Image:
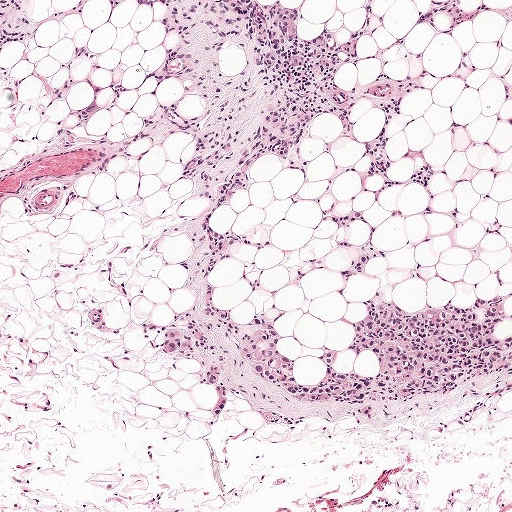
Lymph node section stained with H&E, from a whole-slide image of a breast-cancer sentinel node. Magnification about 5×, about 1 mm across the frame.
Question:
Show where the tumour is in this image.
Answer:
Outlines of four tumour regions, largest first (closed clockwise paths, crop pixels): region 1: (349, 205), (360, 208), (374, 221), (377, 243), (386, 252), (384, 256), (369, 259), (359, 273), (350, 276), (340, 295), (337, 294), (337, 270), (345, 262), (346, 254), (332, 248), (329, 239), (360, 242), (366, 236), (366, 227), (363, 223), (358, 220), (336, 221), (326, 216), (350, 207); region 2: (434, 0), (459, 0), (458, 3), (459, 10), (467, 10), (476, 8), (482, 3), (511, 0), (511, 22), (505, 20), (496, 12), (488, 11), (460, 17), (452, 22), (446, 20), (444, 16), (440, 14), (436, 15), (428, 26), (416, 23), (415, 17), (419, 11); region 3: (494, 217), (499, 223), (501, 231), (511, 244), (511, 259), (508, 252), (500, 246), (495, 233), (478, 225), (477, 222); region 4: (511, 103), (511, 126), (500, 123), (500, 117), (503, 115), (503, 114).
One more annotated tumour region covers about 15% of the frame and lies mostly in its right half.
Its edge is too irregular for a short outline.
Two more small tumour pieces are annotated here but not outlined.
Tumour covers about 15% of the frame.